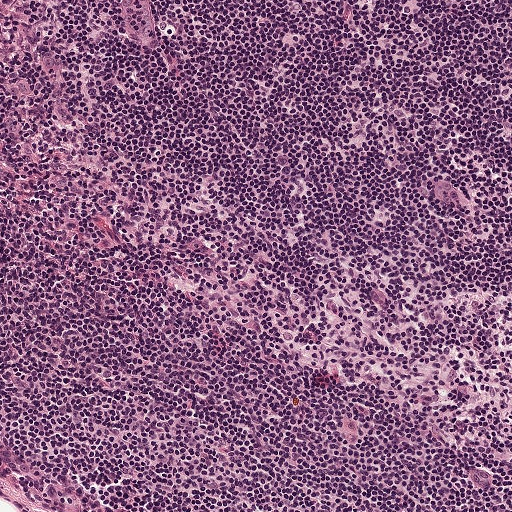
H&E-stained section of a sentinel lymph node (breast cancer), from a whole-slide image, viewed at about 10×: the field is about 0.5 mm across.
Question: Is any metastatic breast cancer visible in this crop?
Answer: No. No metastatic tumour is outlined in this field.